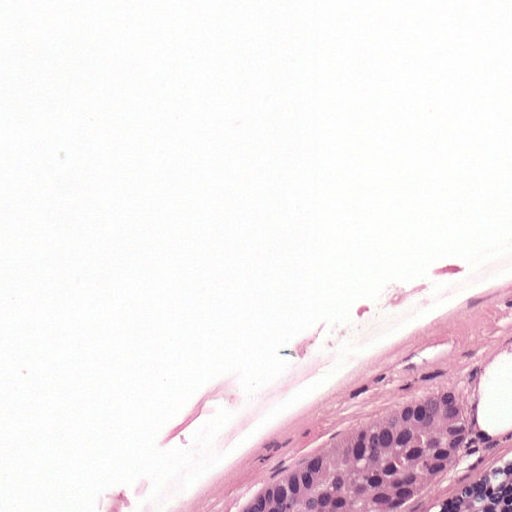
This is a crop of a whole-slide image: an H&E-stained breast-cancer sentinel lymph node section at roughly 20× magnification (the crop spans about 0.25 mm).
Tumour region outline (a closed clockwise path, crop pixels): (449, 385), (466, 398), (461, 460), (397, 511), (238, 511), (272, 472), (388, 391).
Tumour covers about 5% of the frame.